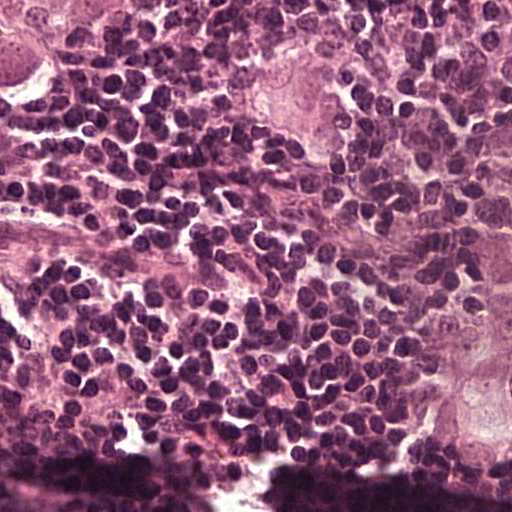
H&E-stained section of a sentinel lymph node (breast cancer), from a whole-slide image, viewed at about 40×: the field is about 0.12 mm across.
Boundaries of two metastatic tumour regions, simplified and listed clockwise, largest first: region 1: (272, 43), (327, 54), (331, 62), (341, 66), (343, 96), (358, 125), (358, 147), (353, 155), (310, 155), (294, 151), (270, 137), (262, 113), (223, 96), (229, 58); region 2: (16, 0), (105, 0), (86, 19), (86, 23), (80, 25), (76, 33), (34, 34), (40, 38), (44, 46), (44, 50), (38, 50), (38, 56), (44, 64), (44, 76), (32, 85), (0, 86), (0, 29), (25, 31), (23, 27), (16, 25).
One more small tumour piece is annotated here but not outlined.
The annotated tumour makes up about 5% of the crop.